Question: 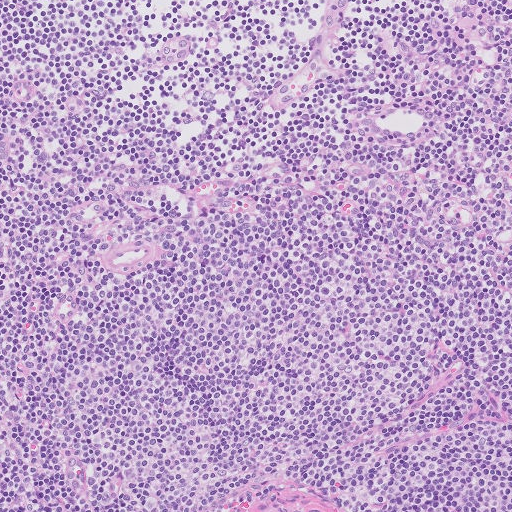
Which magnification is this H&E lymph node field most likely shown at?

Choices:
 (A) about 40×
 (B) about 5×
 (C) about 10×
 (D) about 2.5×
 (E) about 20×

Answer: (C) about 10×
Lymph node section stained with H&E, from a whole-slide image of a breast-cancer sentinel node. Magnification about 10×, about 0.51 mm across the frame.